Lymph node section stained with H&E, from a whole-slide image of a breast-cancer sentinel node. Magnification about 5×, about 1 mm across the frame.
Image:
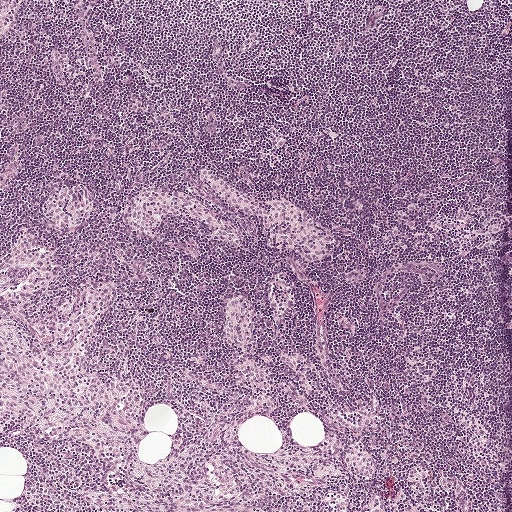
Question:
Is there metastatic carcinoma in this field?
Answer:
No: no metastatic tumour is outlined anywhere in this field.